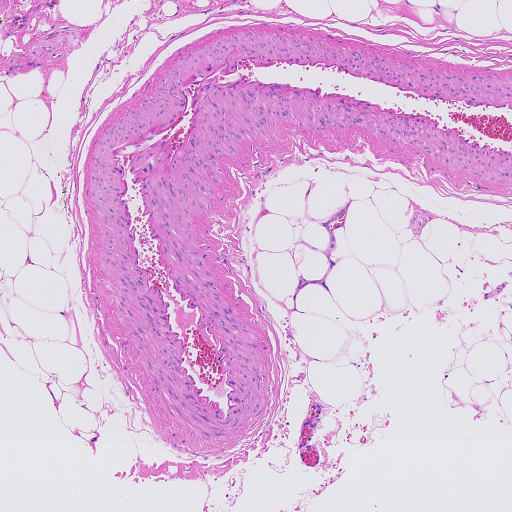
A 0.93-mm field of an H&E-stained sentinel lymph node from a breast-cancer patient (whole-slide image), shown at about 5×.